Question: 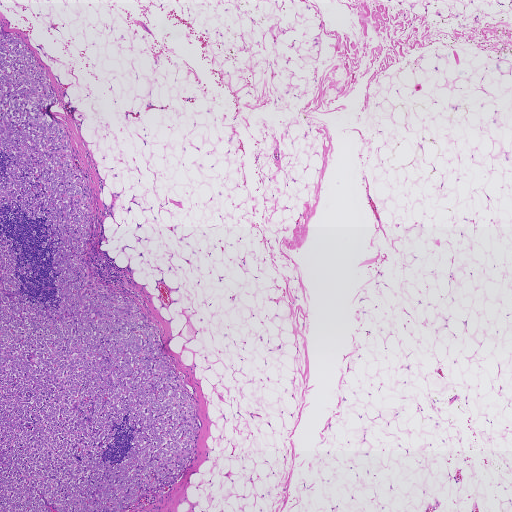
H&E-stained section of a sentinel lymph node (breast cancer), from a whole-slide image, viewed at about 2.5×: the field is about 1.9 mm across.
What fraction of the image area is metastatic tumour?

Choices:
 (A) about 25% to 45%
 (B) about 10% to 20%
 (C) none: no tumour is outlined
 (D) about 50% or more
 (E) about 5% or less

Answer: (B) about 10% to 20%
Tumour region outline (a closed clockwise path, crop pixels): (0, 22), (48, 72), (58, 101), (47, 114), (64, 125), (89, 179), (87, 266), (157, 323), (194, 398), (199, 431), (189, 467), (162, 496), (151, 491), (123, 511), (0, 511).
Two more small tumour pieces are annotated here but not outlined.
About 20% of the field is tumour.